Question: 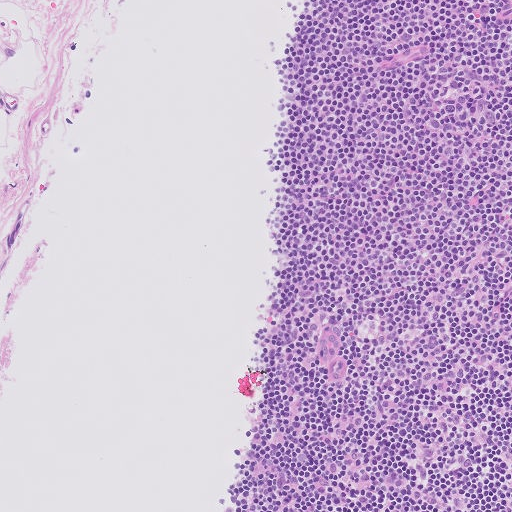
At roughly what magnification is this field shown?

Choices:
 (A) about 40×
 (B) about 20×
 (C) about 2.5×
 (D) about 5×
 (E) about 10×

Answer: (E) about 10×
This is a crop of a whole-slide image: an H&E-stained breast-cancer sentinel lymph node section at roughly 10× magnification (the crop spans about 0.51 mm).